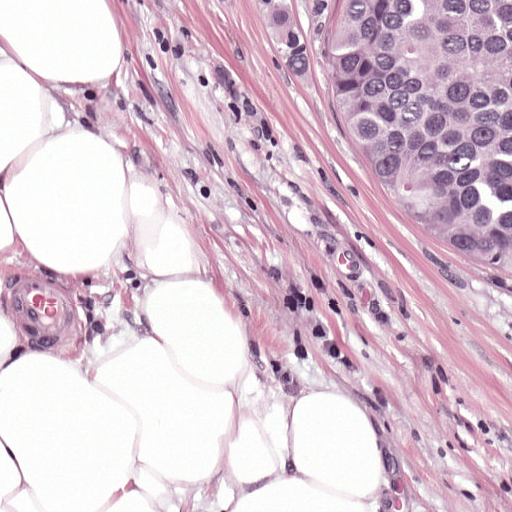
Lymph node section stained with H&E, from a whole-slide image of a breast-cancer sentinel node. Magnification about 20×, about 0.25 mm across the frame.
Question: Show where the tumour is in this image.
Answer: The outlined metastatic tumour's edge, as a closed clockwise path of 5 points: (208, 0), (511, 0), (511, 346), (382, 214), (254, 42).
About 20% of this field is tumour.